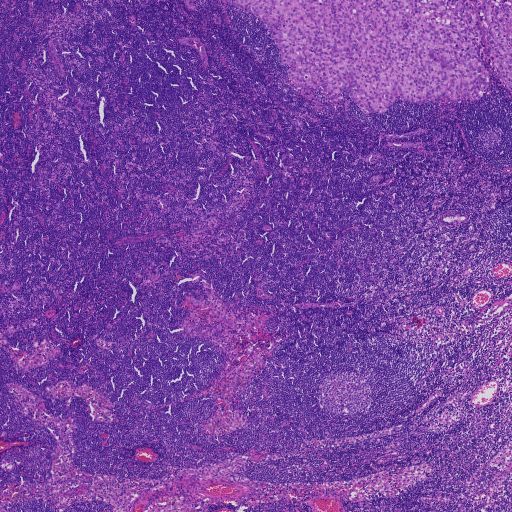
Lymph node section stained with H&E, from a whole-slide image of a breast-cancer sentinel node. Magnification about 2.5×, about 1.9 mm across the frame.
Question: Where is the metastatic tumour in this field? Give each region's outline as (x, y) pixel points.
Answer: Metastatic tumour outline, simplified to 18 points and listed clockwise in crop pixels (x, y): (228, 0), (511, 0), (511, 95), (487, 63), (496, 88), (490, 97), (475, 103), (446, 98), (421, 104), (397, 98), (384, 113), (369, 113), (346, 90), (336, 104), (320, 87), (316, 92), (296, 87), (262, 22).
Tumour covers about 10% of the frame.